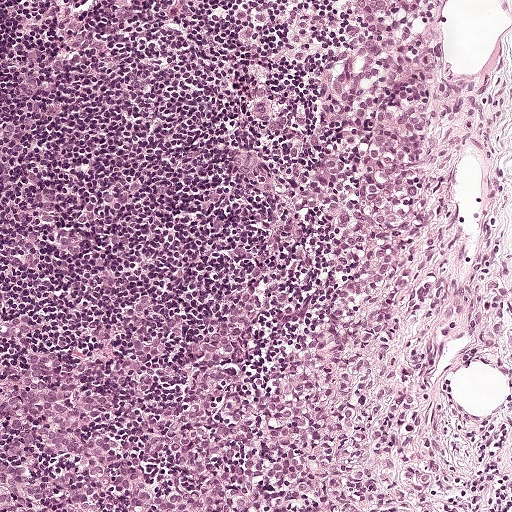
H&E-stained section of a sentinel lymph node (breast cancer), from a whole-slide image, viewed at about 10×: the field is about 0.5 mm across.
Question: Does this lymph node field contain metastatic tumour?
Answer: Yes.
Metastatic tumour outline, simplified to 17 points and listed clockwise in crop pixels (x, y): (355, 0), (435, 0), (464, 38), (453, 130), (412, 253), (334, 374), (311, 453), (330, 488), (384, 511), (0, 511), (0, 344), (64, 338), (152, 299), (218, 312), (264, 290), (302, 242), (332, 176).
Tumour covers about 40% of the frame.